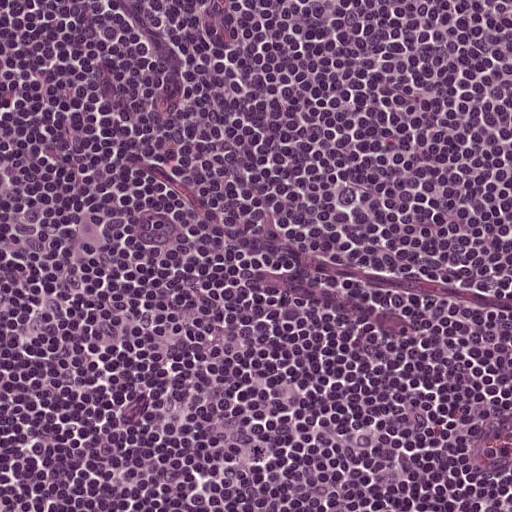
Lymph node section stained with H&E, from a whole-slide image of a breast-cancer sentinel node. Magnification about 20×, about 0.25 mm across the frame.